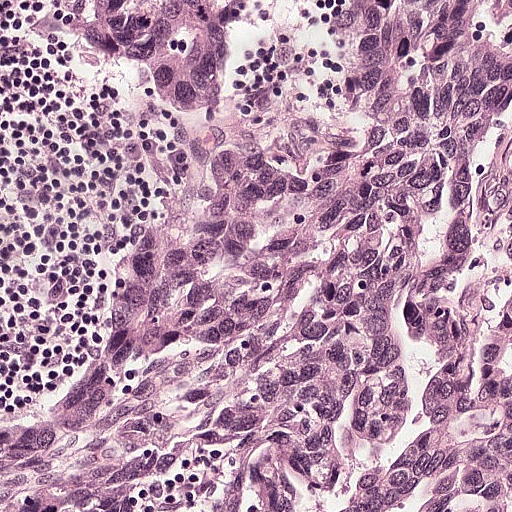
H&E-stained section of a sentinel lymph node (breast cancer), from a whole-slide image, viewed at about 20×: the field is about 0.25 mm across.
Metastatic tumour is annotated in this field.
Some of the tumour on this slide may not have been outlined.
Outlines of two tumour regions, largest first (closed clockwise paths, crop pixels): region 1: (55, 0), (251, 0), (242, 38), (251, 54), (283, 68), (304, 100), (349, 132), (424, 161), (434, 227), (394, 302), (392, 343), (414, 390), (414, 427), (349, 511), (0, 511), (0, 411), (90, 354), (124, 304), (151, 230), (154, 100), (90, 50); region 2: (511, 0), (511, 258), (458, 125), (435, 106), (355, 82), (340, 2).
The annotated tumour makes up about 60% of the crop.